H&E-stained section of a sentinel lymph node (breast cancer), from a whole-slide image, viewed at about 20×: the field is about 0.25 mm across.
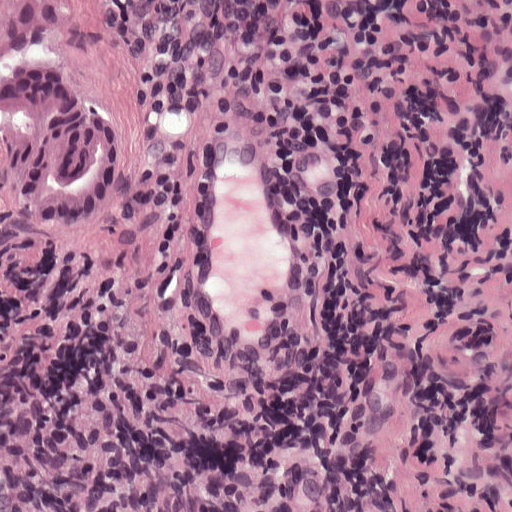
Metastatic tumour outline, simplified to 10 points and listed clockwise in crop pixels (x, y): (0, 0), (82, 0), (106, 76), (254, 104), (321, 234), (293, 352), (264, 396), (175, 406), (109, 274), (0, 209).
About 30% of this field is tumour.